Question: 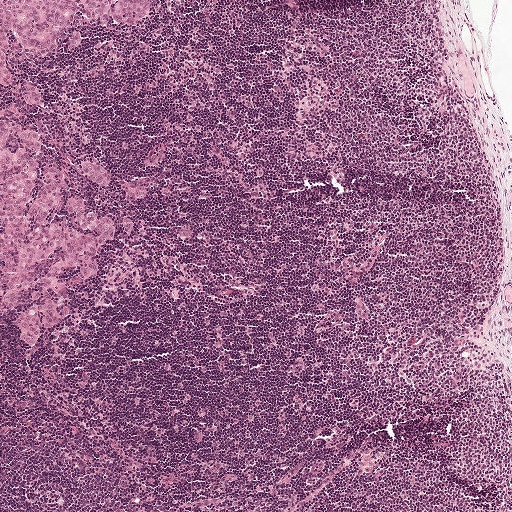
H&E-stained section of a sentinel lymph node (breast cancer), from a whole-slide image, viewed at about 5×: the field is about 1 mm across.
About how much of this crop is taken up by metastatic carcinoma?

Choices:
 (A) about 50% or more
 (B) none: no tumour is outlined
 (C) about 25% to 45%
 (D) about 10% to 20%
 (E) about 5% or less

Answer: (D) about 10% to 20%
About 10% of the field is tumour.
Boundaries of three metastatic tumour regions, simplified and listed clockwise, largest first: region 1: (0, 106), (17, 125), (39, 140), (43, 136), (40, 162), (54, 168), (108, 218), (114, 233), (103, 247), (97, 271), (88, 283), (79, 285), (74, 274), (64, 277), (69, 307), (31, 345), (17, 340), (13, 327), (15, 319), (25, 313), (24, 304), (0, 313); region 2: (0, 0), (156, 0), (152, 13), (134, 24), (105, 24), (82, 19), (79, 24), (82, 41), (79, 48), (63, 55), (34, 59), (24, 64), (22, 70), (40, 93), (40, 104), (29, 104), (10, 92), (0, 91); region 3: (82, 160), (103, 168), (108, 173), (108, 185), (104, 188), (96, 188), (89, 184), (78, 174).